Question: 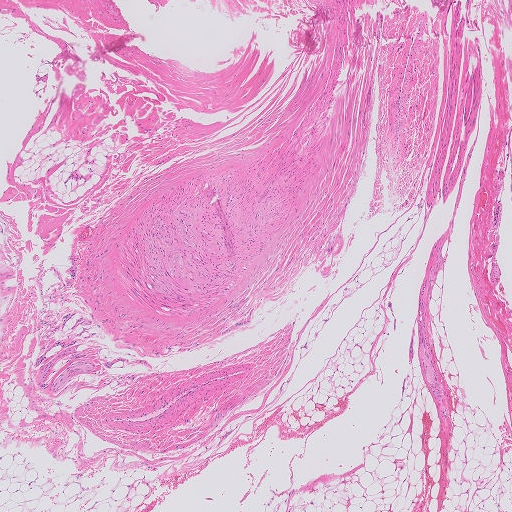
Which magnification is this H&E lymph node field most likely shown at?

Choices:
 (A) about 40×
 (B) about 20×
 (C) about 2.5×
 (D) about 5×
 (E) about 10×

Answer: (C) about 2.5×
Lymph node section stained with H&E, from a whole-slide image of a breast-cancer sentinel node. Magnification about 2.5×, about 2.0 mm across the frame.